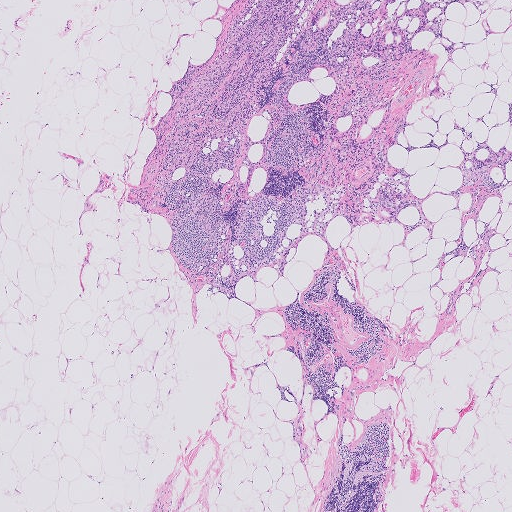
Lymph node section stained with H&E, from a whole-slide image of a breast-cancer sentinel node. Magnification about 2.5×, about 2.0 mm across the frame.